Image:
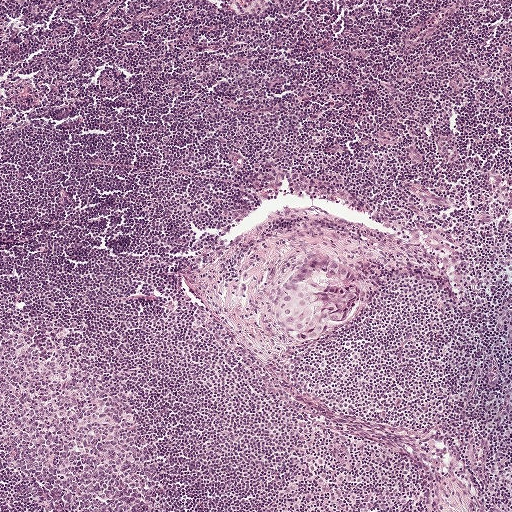
Lymph node section stained with H&E, from a whole-slide image of a breast-cancer sentinel node. Magnification about 5×, about 1 mm across the frame.
Question:
Outline the metastatic carcinoma in this image, as closed paths of (x, y) pixel coordinates.
Answer:
The outlined metastatic tumour's edge, as a closed clockwise path of 15 points: (320, 256), (325, 258), (355, 277), (359, 289), (359, 306), (358, 312), (346, 326), (335, 327), (312, 344), (305, 344), (294, 341), (286, 334), (281, 317), (280, 302), (300, 267).
The annotated tumour makes up under 5% of the crop.